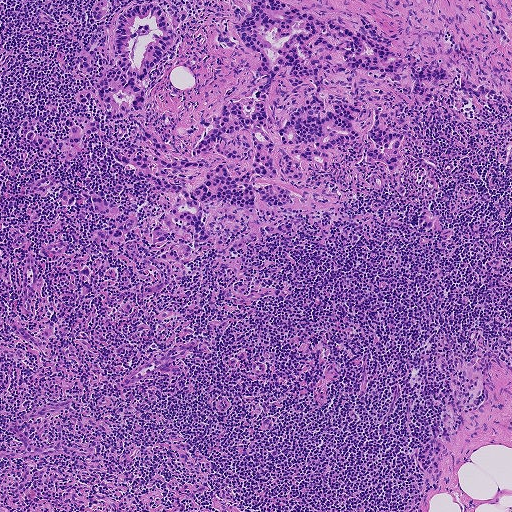
A 0.93-mm field of an H&E-stained sentinel lymph node from a breast-cancer patient (whole-slide image), shown at about 5×.
Boundaries of four metastatic tumour regions, simplified and listed clockwise, largest first: region 1: (228, 3), (368, 15), (511, 104), (370, 76), (410, 132), (404, 164), (349, 146), (326, 175), (305, 165), (277, 182), (294, 205), (254, 210), (291, 232), (180, 260), (154, 258), (177, 235), (90, 236), (112, 226), (87, 191), (139, 221), (158, 211), (96, 140), (48, 159), (23, 129), (57, 142), (65, 116), (98, 113), (73, 100), (91, 76), (68, 55), (99, 43), (110, 16), (93, 4), (190, 10), (140, 84), (190, 153), (205, 130), (175, 131), (257, 60), (212, 42); region 2: (467, 0), (486, 0), (494, 6), (500, 22), (509, 36), (509, 43), (495, 32), (484, 9); region 3: (422, 212), (431, 214), (437, 220), (436, 229), (427, 231), (420, 227), (418, 219); region 4: (192, 0), (208, 0), (208, 1), (204, 7), (195, 3).
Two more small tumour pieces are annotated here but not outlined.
About 20% of this field is tumour.